Image:
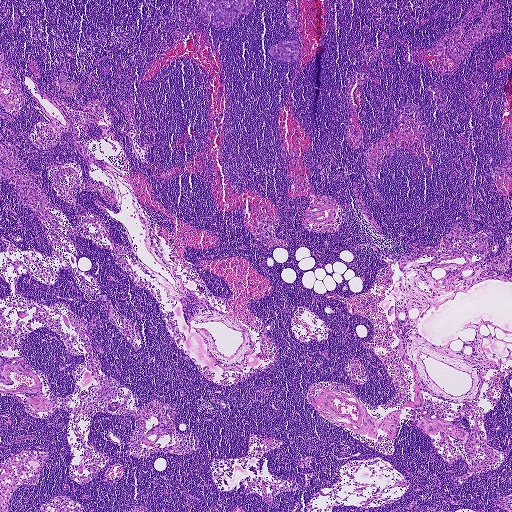
A 1.9-mm field of an H&E-stained sentinel lymph node from a breast-cancer patient (whole-slide image), shown at about 2.5×.
Question:
Describe where the metastatic carcinoma lies in this crop.
Answer:
Outlines of three tumour regions, largest first (closed clockwise paths, crop pixels): region 1: (198, 0), (254, 0), (254, 4), (250, 13), (241, 14), (234, 24), (223, 28), (203, 22), (199, 16); region 2: (284, 41), (296, 41), (298, 49), (298, 58), (291, 62), (278, 61), (268, 53), (271, 45); region 3: (292, 10), (294, 11), (295, 14), (296, 25), (295, 27), (292, 27), (289, 26), (287, 23), (287, 13), (288, 11).
Tumour covers under 5% of the frame.